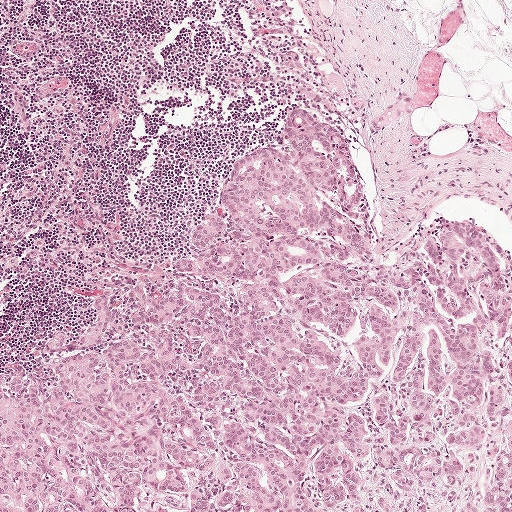
Lymph node section stained with H&E, from a whole-slide image of a breast-cancer sentinel node. Magnification about 5×, about 1 mm across the frame.
Tumour region outline (a closed clockwise path, crop pixels): (290, 114), (335, 123), (368, 199), (369, 252), (382, 267), (405, 264), (460, 222), (485, 232), (511, 266), (511, 511), (0, 511), (0, 370), (56, 389), (38, 362), (81, 353), (43, 349), (44, 339), (77, 337), (112, 291), (166, 282), (227, 167), (255, 150), (285, 150).
About 55% of the image area is annotated as tumour.